Question: 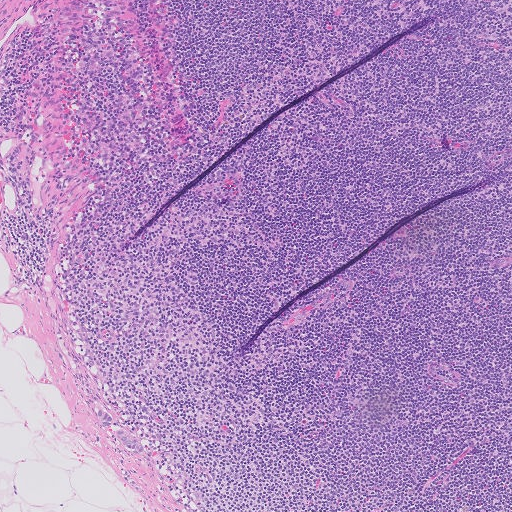
Lymph node section stained with H&E, from a whole-slide image of a breast-cancer sentinel node. Magnification about 5×, about 1.0 mm across the frame.
About how much of this crop is taken up by metastatic carcinoma?

Choices:
 (A) about 5% or less
 (B) about 25% to 45%
 (C) none: no tumour is outlined
 (D) about 10% to 20%
 (E) about 50% or more

Answer: (A) about 5% or less
Under 5% of the field is tumour.
Two metastatic tumour regions, each outlined as a closed clockwise path in crop pixels (x, y), largest first: region 1: (115, 429), (122, 429), (126, 431), (142, 446), (143, 449), (142, 453), (136, 455), (127, 448), (114, 436), (112, 432); region 2: (100, 407), (104, 411), (111, 415), (112, 418), (112, 422), (112, 425), (108, 426), (105, 426), (100, 422), (96, 415), (95, 412), (96, 408).